Image:
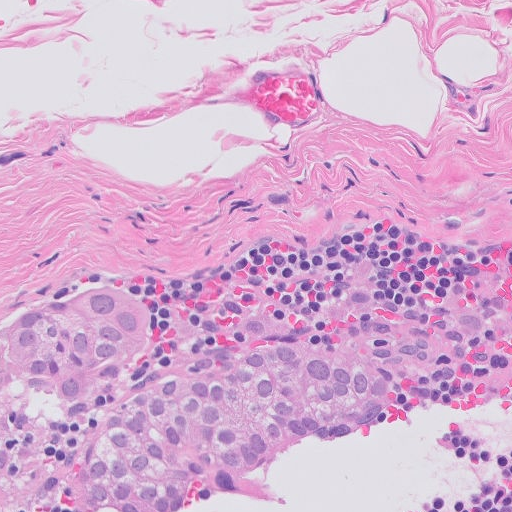
This is a crop of a whole-slide image: an H&E-stained breast-cancer sentinel lymph node section at roughly 20× magnification (the crop spans about 0.26 mm).
Question:
Trace the edge of each tumour region in this crop, as (x, y) pixel points.
Answer:
One metastatic tumour region; its boundary, reduced to 19 corners and listed clockwise: (120, 276), (154, 312), (152, 341), (169, 364), (198, 360), (236, 319), (266, 314), (290, 334), (412, 344), (418, 402), (400, 428), (284, 460), (171, 511), (77, 511), (59, 466), (81, 410), (0, 494), (0, 316), (58, 282).
Tumour covers about 25% of the frame.